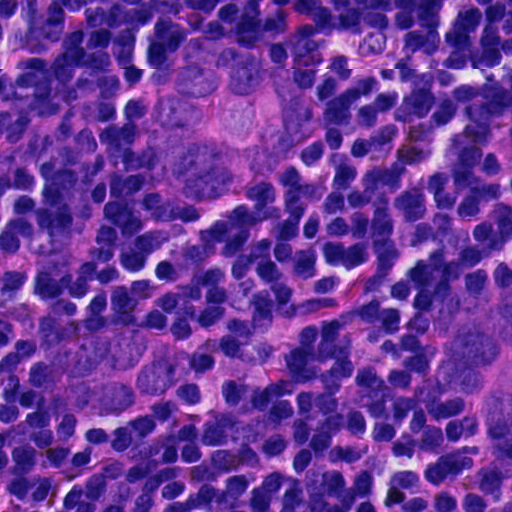
This is a crop of a whole-slide image: an H&E-stained breast-cancer sentinel lymph node section at roughly 40× magnification (the crop spans about 0.12 mm).
Outlines of three tumour regions, largest first (closed clockwise paths, crop pixels): region 1: (202, 31), (245, 47), (319, 93), (322, 133), (293, 166), (259, 190), (216, 201), (177, 188), (154, 155), (146, 130), (149, 90), (166, 52); region 2: (74, 329), (161, 330), (194, 358), (175, 396), (121, 417), (80, 408), (47, 385), (35, 345); region 3: (511, 285), (511, 450), (485, 441), (467, 402), (423, 381), (445, 351), (447, 309).
Tumour covers about 15% of the frame.